This is a crop of a whole-slide image: an H&E-stained breast-cancer sentinel lymph node section at roughly 10× magnification (the crop spans about 0.46 mm).
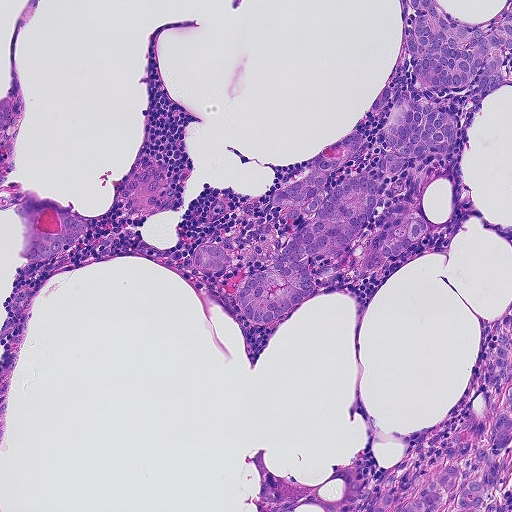
Three metastatic tumour regions, each outlined as a closed clockwise path in crop pixels (x, y), largest first: region 1: (511, 0), (511, 86), (476, 116), (457, 169), (424, 192), (436, 229), (413, 252), (375, 275), (327, 282), (272, 324), (244, 320), (234, 269), (199, 273), (197, 247), (226, 242), (263, 266), (275, 254), (298, 221), (271, 208), (272, 193), (379, 96), (400, 54), (398, 7); region 2: (511, 312), (511, 511), (371, 511), (378, 494), (397, 490), (407, 500), (447, 462), (447, 449), (468, 413); region 3: (0, 0), (40, 0), (14, 41), (23, 114), (14, 144), (12, 179), (52, 204), (95, 217), (147, 162), (162, 160), (168, 174), (168, 189), (164, 204), (153, 212), (138, 213), (125, 205), (78, 242), (37, 262), (22, 262), (25, 232), (0, 198).
About 25% of the image area is annotated as tumour.